Question: 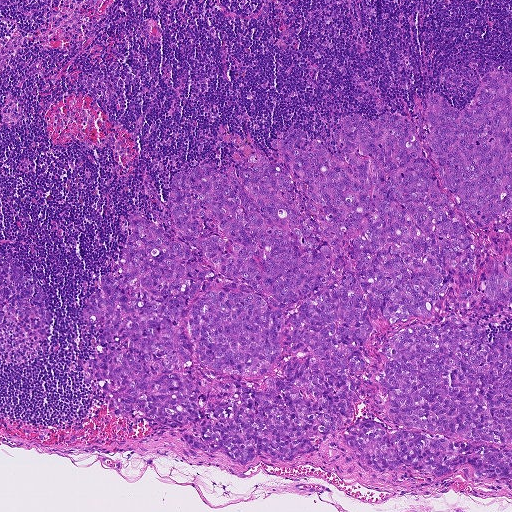
A 0.93-mm field of an H&E-stained sentinel lymph node from a breast-cancer patient (whole-slide image), shown at about 5×.
About how much of this crop is taken up by metastatic carcinoma?

Choices:
 (A) about 50% or more
 (B) none: no tumour is outlined
 (C) about 25% to 45%
 (D) about 10% to 20%
 (E) about 5% or less

Answer: (C) about 25% to 45%
About 45% of the field is tumour.
One metastatic tumour region; its boundary, reduced to 24 corners and listed clockwise: (511, 73), (511, 443), (445, 436), (472, 445), (511, 448), (511, 479), (344, 442), (386, 423), (384, 346), (424, 319), (370, 322), (363, 401), (293, 460), (112, 411), (85, 299), (135, 210), (176, 233), (176, 173), (294, 128), (333, 155), (358, 113), (417, 124), (440, 182), (428, 98).